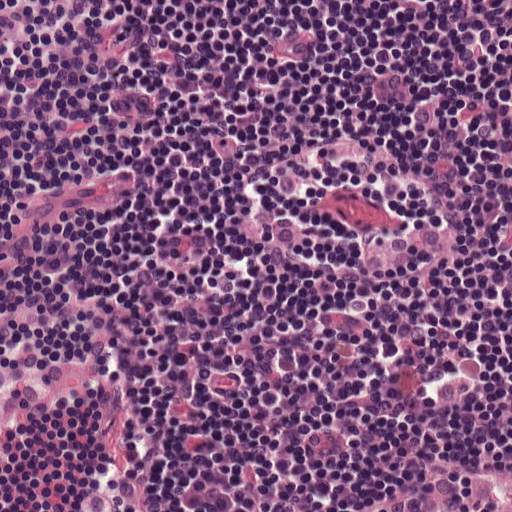
H&E-stained section of a sentinel lymph node (breast cancer), from a whole-slide image, viewed at about 20×: the field is about 0.25 mm across.